Image:
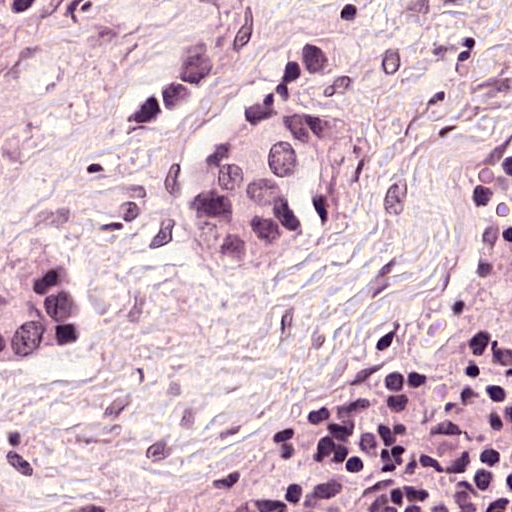
H&E-stained section of a sentinel lymph node (breast cancer), from a whole-slide image, viewed at about 40×: the field is about 0.12 mm across.
Question:
Which parts of this field are metastatic tumour? Answer with the outline of each region, in pixels.
Answer:
Boundaries of two metastatic tumour regions, simplified and listed clockwise, largest first: region 1: (252, 104), (284, 125), (296, 125), (311, 143), (309, 198), (318, 206), (318, 237), (292, 266), (276, 271), (254, 271), (205, 247), (188, 208), (186, 176), (199, 149), (237, 125); region 2: (58, 249), (60, 253), (86, 260), (98, 308), (94, 331), (62, 351), (46, 351), (0, 367), (0, 268), (41, 258), (44, 253).
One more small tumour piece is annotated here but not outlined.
Tumour covers about 10% of the frame.